Question: 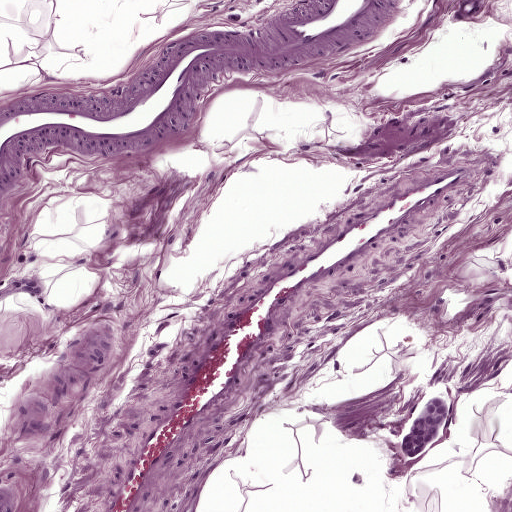
About what magnification does this crop show?

Choices:
 (A) about 10×
 (B) about 40×
 (C) about 2.5×
 (D) about 5×
 (E) about 20×

Answer: (A) about 10×
A 0.5-mm field of an H&E-stained sentinel lymph node from a breast-cancer patient (whole-slide image), shown at about 10×.
Tumour region outline (a closed clockwise path, crop pixels): (437, 395), (445, 396), (448, 409), (445, 426), (435, 443), (410, 460), (402, 443), (411, 417), (424, 402).
Tumour covers under 5% of the frame.